Image:
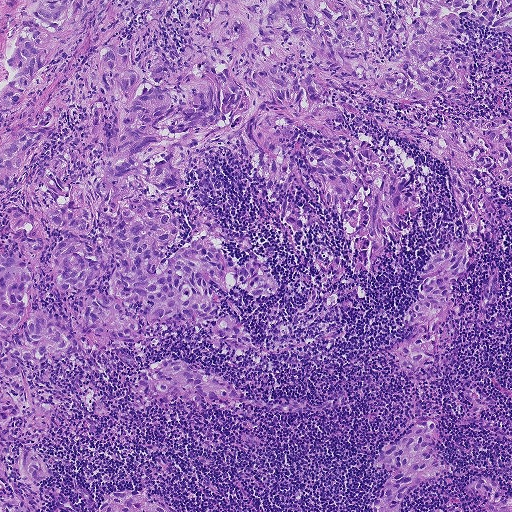
A 0.93-mm field of an H&E-stained sentinel lymph node from a breast-cancer patient (whole-slide image), shown at about 5×.
Question:
Describe where the metastatic carcinoma lies in this crop.
Answer:
Boundaries of six metastatic tumour regions, simplified and listed clockwise, largest first: region 1: (29, 0), (511, 0), (511, 40), (462, 18), (477, 104), (452, 114), (511, 110), (511, 217), (459, 285), (440, 378), (387, 350), (463, 234), (448, 168), (388, 136), (434, 173), (403, 268), (344, 264), (302, 314), (310, 260), (349, 249), (337, 216), (306, 198), (299, 233), (252, 164), (205, 152), (196, 209), (278, 276), (244, 305), (210, 281), (252, 351), (184, 326), (135, 365), (63, 356), (31, 448), (68, 500), (0, 511), (0, 231), (27, 208), (0, 195), (0, 88); region 2: (427, 420), (437, 424), (442, 434), (434, 451), (435, 457), (438, 462), (449, 465), (452, 470), (414, 487), (409, 490), (397, 511), (372, 511), (370, 503), (380, 495), (386, 479), (395, 470), (377, 471), (373, 467), (383, 446), (400, 441), (415, 422); region 3: (166, 358), (187, 362), (222, 378), (245, 392), (244, 398), (206, 405), (187, 402), (182, 398), (175, 399), (171, 403), (141, 410), (135, 408), (136, 402), (132, 383), (150, 366); region 4: (122, 489), (128, 489), (157, 500), (174, 511), (98, 511), (99, 506), (106, 496); region 5: (486, 476), (491, 476), (504, 494), (511, 497), (511, 511), (487, 511), (485, 502), (488, 498), (484, 495), (474, 496), (465, 491), (466, 485), (471, 482); region 6: (491, 268), (497, 270), (499, 287), (495, 300), (491, 304), (489, 310), (483, 313), (480, 309), (482, 279), (488, 280).
Tumour covers about 60% of the frame.

Image:
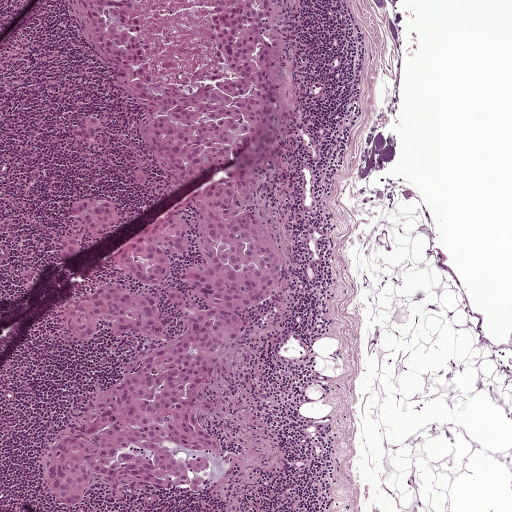
A 1-mm field of an H&E-stained sentinel lymph node from a breast-cancer patient (whole-slide image), shown at about 5×.
Question:
Describe where the metastatic carcinoma lies in this crop.
Answer:
Outlines of two tumour regions, largest first (closed clockwise paths, crop pixels): region 1: (68, 0), (271, 0), (276, 126), (257, 191), (284, 271), (276, 301), (240, 314), (246, 328), (211, 365), (222, 397), (205, 426), (226, 452), (226, 478), (178, 494), (97, 484), (76, 510), (46, 496), (48, 458), (183, 327), (167, 286), (207, 309), (172, 261), (156, 291), (163, 338), (107, 337), (98, 319), (94, 338), (61, 334), (62, 303), (91, 285), (151, 288), (114, 261), (165, 213), (182, 212), (198, 254), (188, 203); region 2: (89, 199), (104, 200), (111, 205), (116, 217), (104, 233), (83, 236), (79, 258), (65, 259), (58, 247), (70, 221), (69, 207).
About 25% of the image area is annotated as tumour.

Image:
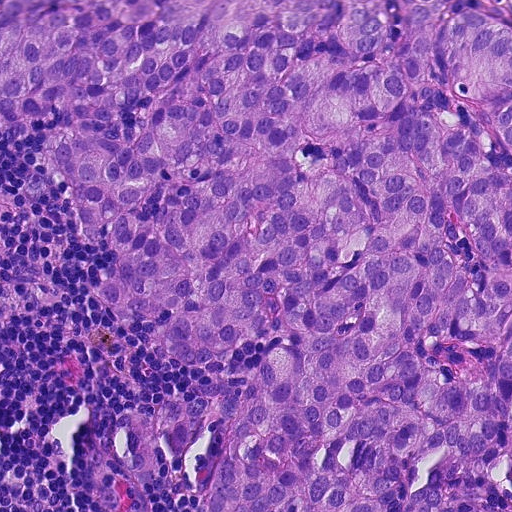
This is a crop of a whole-slide image: an H&E-stained breast-cancer sentinel lymph node section at roughly 20× magnification (the crop spans about 0.23 mm).
Question:
Describe where the metastatic carcinoma lies in this crop.
Answer:
Metastatic tumour outline, simplified to 23 points and listed clockwise in crop pixels (x, y): (0, 0), (511, 0), (511, 511), (205, 511), (174, 458), (162, 485), (148, 487), (153, 511), (92, 504), (84, 456), (110, 424), (188, 399), (194, 377), (209, 370), (131, 345), (99, 318), (83, 281), (112, 267), (122, 247), (93, 241), (72, 206), (50, 124), (0, 133).
About 85% of the image area is annotated as tumour.

Image:
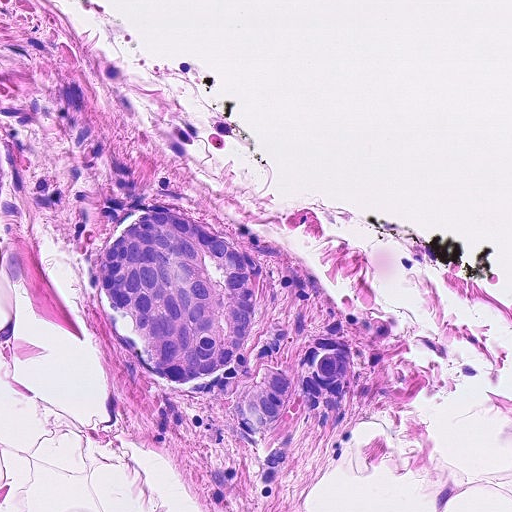
This is a crop of a whole-slide image: an H&E-stained breast-cancer sentinel lymph node section at roughly 20× magnification (the crop spans about 0.23 mm).
Question:
Describe where the metastatic carcinoma lies in this crop.
Answer:
Metastatic tumour outline, simplified to 12 points and listed clockwise in crop pixels (x, y): (0, 170), (39, 224), (96, 254), (136, 208), (256, 239), (356, 325), (356, 386), (334, 444), (274, 462), (156, 378), (96, 354), (4, 274).
About 20% of this field is tumour.